This is a crop of a whole-slide image: an H&E-stained breast-cancer sentinel lymph node section at roughly 20× magnification (the crop spans about 0.25 mm).
Image:
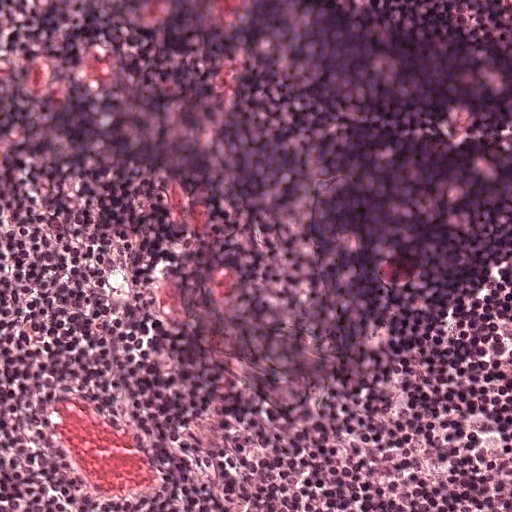
Question:
Is any metastatic breast cancer visible in this crop?
Answer:
No. No metastatic tumour is outlined in this field.